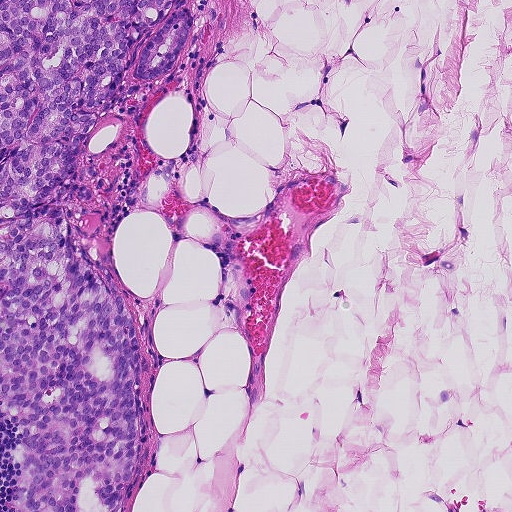
A 0.46-mm field of an H&E-stained sentinel lymph node from a breast-cancer patient (whole-slide image), shown at about 10×.
Boundaries of two metastatic tumour regions, simplified and listed clockwise, largest first: region 1: (0, 0), (183, 0), (192, 18), (173, 72), (137, 83), (130, 65), (121, 103), (92, 130), (78, 169), (30, 211), (86, 207), (103, 216), (140, 364), (143, 458), (126, 511), (12, 511), (20, 469), (12, 459), (23, 439), (0, 402); region 2: (193, 146), (201, 188), (208, 205), (223, 218), (242, 220), (260, 215), (273, 203), (234, 242), (249, 277), (251, 316), (244, 333), (220, 330), (212, 301), (218, 298), (222, 260), (193, 240), (174, 243), (156, 212), (137, 207), (136, 188), (150, 174), (157, 156), (166, 164), (185, 164).
About 25% of this field is tumour.